Image:
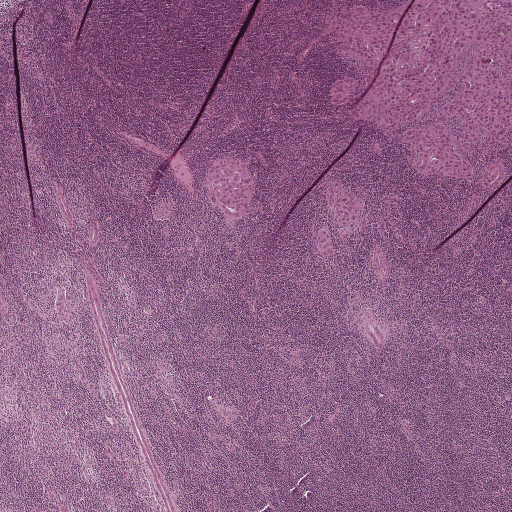
Lymph node section stained with H&E, from a whole-slide image of a breast-cancer sentinel node. Magnification about 2.5×, about 2.0 mm across the frame.
Question:
Show where the tumour is in this image.
Answer:
Boundaries of four metastatic tumour regions, simplified and listed clockwise, largest first: region 1: (405, 0), (511, 0), (511, 131), (494, 154), (456, 148), (473, 164), (468, 180), (421, 177), (401, 137), (435, 121), (460, 84), (388, 136), (348, 117), (363, 85), (343, 105), (328, 98), (333, 81), (359, 81), (368, 69), (340, 61), (320, 22), (352, 4), (380, 12); region 2: (229, 155), (240, 160), (248, 168), (256, 177), (258, 188), (250, 211), (240, 219), (229, 222), (219, 216), (204, 197), (202, 185), (204, 173), (210, 163); region 3: (337, 181), (351, 188), (363, 200), (368, 216), (368, 224), (365, 231), (357, 234), (352, 241), (344, 241), (337, 238), (332, 231), (330, 223), (331, 215), (328, 207), (326, 191), (328, 183); region 4: (320, 228), (325, 228), (329, 235), (334, 251), (330, 257), (322, 257), (316, 251), (313, 243).
Tumour covers about 10% of the frame.